Question: 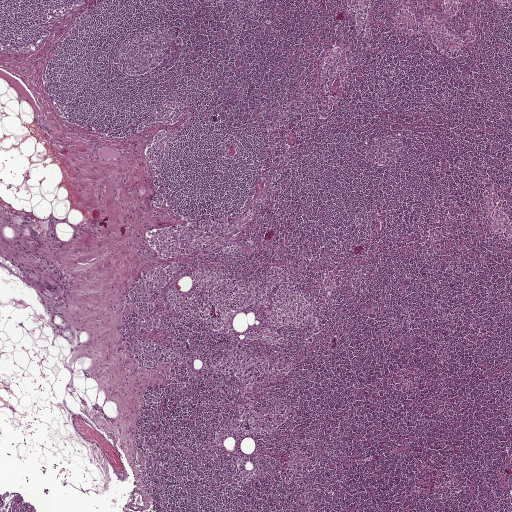
Which magnification is this H&E lymph node field most likely shown at?

Choices:
 (A) about 2.5×
 (B) about 10×
 (C) about 20×
 (D) about 5×
 (E) about 40×

Answer: (A) about 2.5×
A 2.0-mm field of an H&E-stained sentinel lymph node from a breast-cancer patient (whole-slide image), shown at about 2.5×.